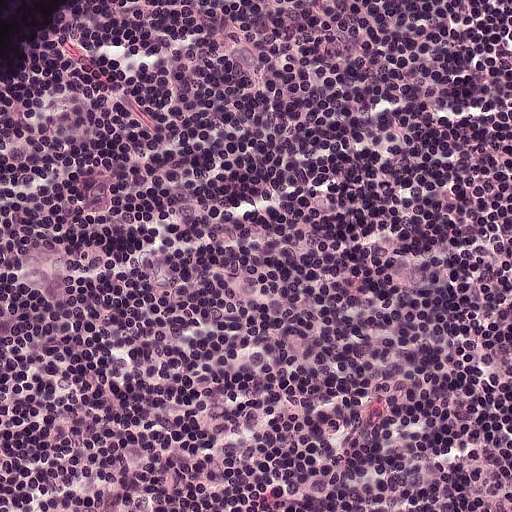
This is a crop of a whole-slide image: an H&E-stained breast-cancer sentinel lymph node section at roughly 20× magnification (the crop spans about 0.25 mm).